Image:
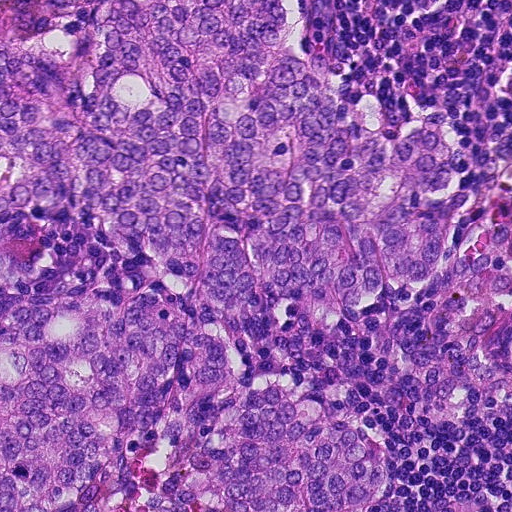
H&E-stained section of a sentinel lymph node (breast cancer), from a whole-slide image, viewed at about 20×: the field is about 0.23 mm across.
Question:
Where is the metastatic tumour in this field?
Answer:
One metastatic tumour region; its boundary, reduced to 22 corners and listed clockwise: (0, 0), (302, 0), (306, 51), (331, 56), (363, 92), (399, 116), (434, 120), (466, 150), (470, 188), (424, 285), (382, 288), (359, 316), (256, 298), (228, 322), (230, 357), (259, 380), (295, 380), (357, 418), (384, 442), (390, 477), (371, 511), (0, 511).
The annotated tumour makes up about 70% of the crop.